H&E-stained section of a sentinel lymph node (breast cancer), from a whole-slide image, viewed at about 2.5×: the field is about 2.0 mm across.
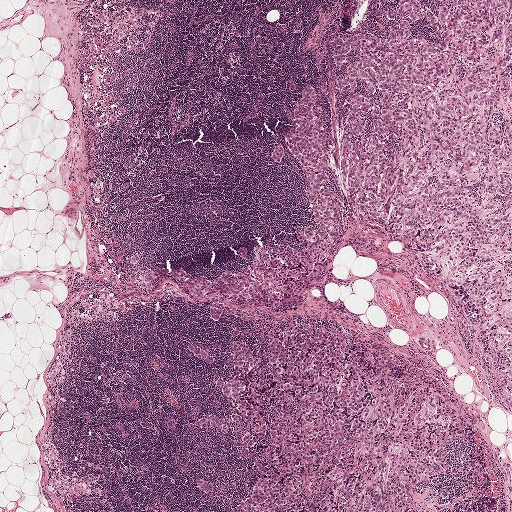
Question: Is any metastatic breast cancer visible in this crop?
Answer: Yes.
Two metastatic tumour regions, each outlined as a closed clockwise path in crop pixels (x, y), largest first: region 1: (386, 0), (511, 0), (511, 411), (447, 291), (382, 238), (355, 232), (292, 299), (244, 315), (223, 309), (217, 321), (210, 308), (222, 308), (145, 290), (142, 279), (224, 274), (241, 245), (293, 234), (294, 191), (270, 164), (292, 81), (338, 34), (371, 27); region 2: (306, 322), (362, 336), (433, 386), (466, 424), (462, 438), (440, 448), (445, 470), (429, 483), (437, 511), (227, 511), (234, 505), (195, 481), (241, 495), (253, 470), (233, 436), (194, 421), (199, 411), (234, 411), (215, 380), (234, 369), (191, 357), (186, 342), (221, 354), (235, 324).
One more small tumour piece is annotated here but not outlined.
Tumour covers about 40% of the frame.